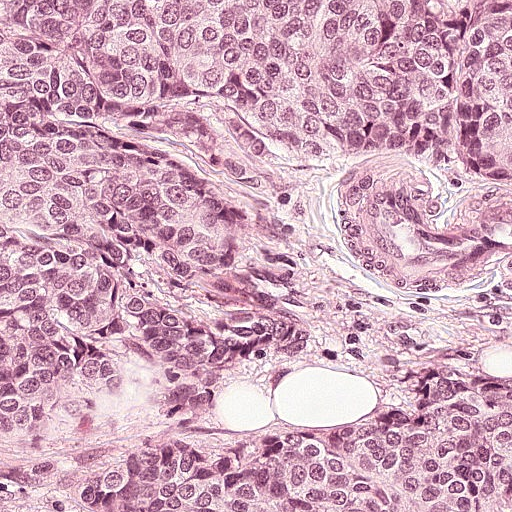
Lymph node section stained with H&E, from a whole-slide image of a breast-cancer sentinel node. Magnification about 20×, about 0.25 mm across the frame.